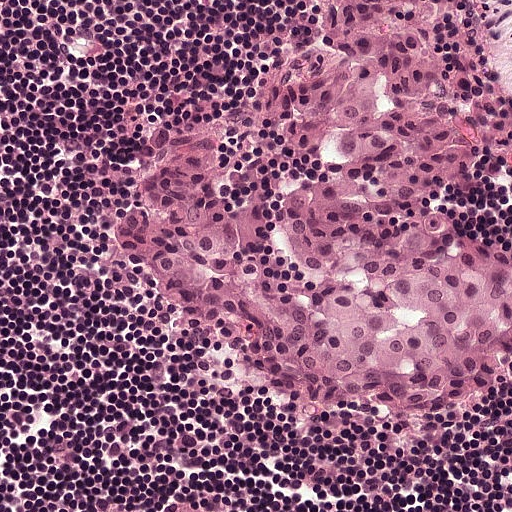
A 0.25-mm field of an H&E-stained sentinel lymph node from a breast-cancer patient (whole-slide image), shown at about 20×.
Question: Is any metastatic breast cancer visible in this crop?
Answer: Yes.
Metastatic tumour outline, simplified to 19 points and listed clockwise in crop pixels (x, y): (307, 0), (460, 0), (488, 112), (489, 148), (478, 148), (465, 190), (440, 214), (511, 269), (511, 386), (391, 435), (357, 435), (230, 377), (132, 306), (104, 258), (106, 224), (142, 166), (178, 136), (234, 116), (292, 68).
Tumour covers about 45% of the frame.